This is a crop of a whole-slide image: an H&E-stained breast-cancer sentinel lymph node section at roughly 10× magnification (the crop spans about 0.5 mm).
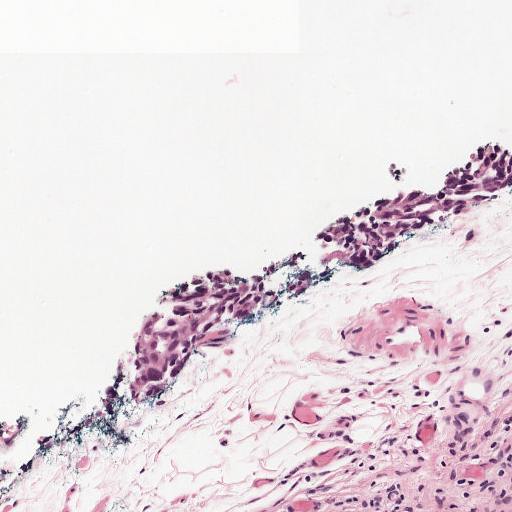
Question: Outline the metastatic carcinoma in this image, as closed paths of (x, y) pixel coordinates.
Answer: Tumour region outline (a closed clockwise path, crop pixels): (511, 131), (511, 196), (426, 232), (379, 266), (351, 268), (215, 349), (175, 390), (70, 431), (130, 328), (176, 277).
The annotated tumour makes up about 10% of the crop.